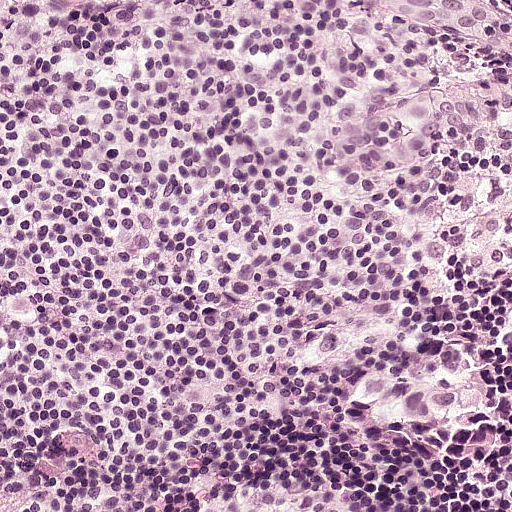
A 0.25-mm field of an H&E-stained sentinel lymph node from a breast-cancer patient (whole-slide image), shown at about 20×.
Outlines of three tumour regions, largest first (closed clockwise paths, crop pixels): region 1: (416, 86), (464, 89), (476, 98), (477, 118), (452, 144), (408, 170), (371, 174), (334, 168), (322, 147), (334, 125); region 2: (456, 338), (464, 356), (470, 357), (475, 398), (470, 407), (437, 419), (396, 419), (374, 414), (362, 405), (356, 394), (356, 384), (369, 368), (414, 366), (432, 360), (440, 339); region 3: (384, 0), (481, 0), (496, 4), (510, 22), (511, 50), (508, 52), (498, 52), (485, 46), (469, 44), (442, 28), (417, 22), (406, 11).
About 5% of this field is tumour.